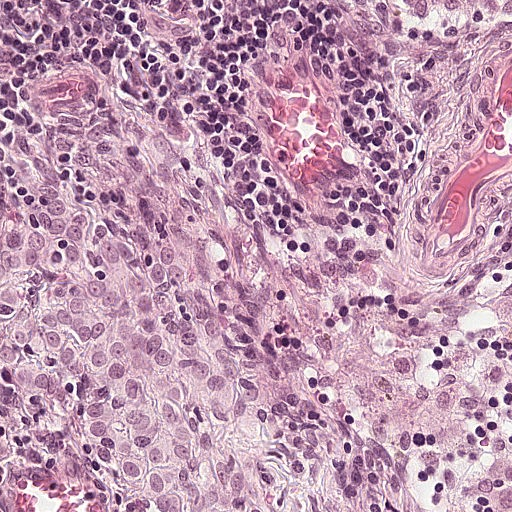
Lymph node section stained with H&E, from a whole-slide image of a breast-cancer sentinel node. Magnification about 20×, about 0.25 mm across the frame.
The outlined metastatic tumour's edge, as a closed clockwise path of 8 points: (0, 136), (216, 276), (262, 354), (299, 511), (130, 511), (124, 492), (62, 450), (0, 366).
Tumour covers about 25% of the frame.